Image:
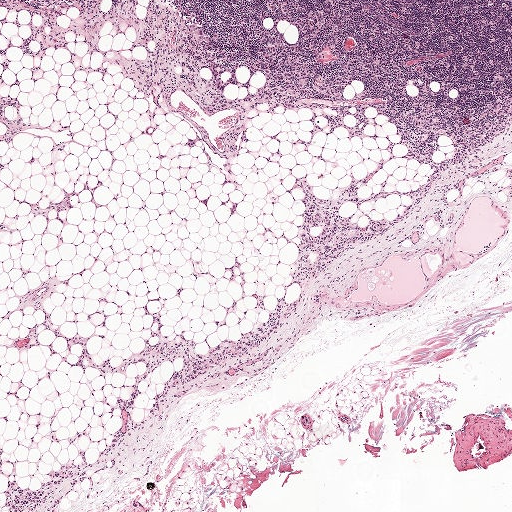
Lymph node section stained with H&E, from a whole-slide image of a breast-cancer sentinel node. Magnification about 2.5×, about 2.0 mm across the frame.
Question:
Show where the tumour is in this image.
Answer:
Boundaries of four metastatic tumour regions, simplified and listed clockwise, largest first: region 1: (97, 177), (102, 180), (102, 184), (94, 194), (94, 197), (100, 204), (101, 206), (95, 205), (90, 200), (88, 190), (79, 194), (73, 195), (72, 196), (73, 209), (70, 210), (60, 209), (63, 218), (63, 223), (60, 223), (57, 220), (46, 222), (41, 217), (32, 217), (30, 207), (19, 203), (22, 200), (29, 200), (38, 207), (44, 207), (47, 204), (61, 200), (67, 194), (78, 191), (83, 186), (84, 180), (87, 187), (92, 184); region 2: (227, 199), (237, 201), (237, 203), (235, 212), (232, 214), (230, 214), (229, 211), (229, 206), (231, 203), (229, 202), (228, 202), (225, 205), (222, 205), (220, 204), (220, 202), (222, 200), (225, 200); region 3: (194, 136), (198, 138), (198, 140), (196, 142), (196, 146), (192, 146), (184, 144), (184, 143), (184, 139), (187, 138), (192, 137); region 4: (210, 193), (211, 193), (211, 195), (208, 203), (208, 208), (198, 200), (202, 198).
One more annotated tumour region covers about 20% of the frame and lies across most of its width and height.
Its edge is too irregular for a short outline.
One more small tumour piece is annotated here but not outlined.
The annotated tumour makes up about 20% of the crop.